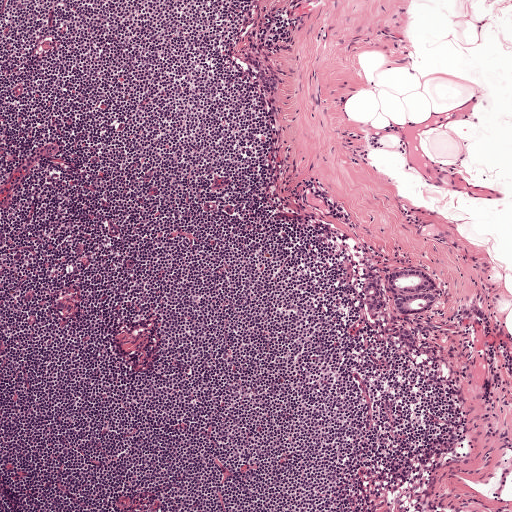
A 1-mm field of an H&E-stained sentinel lymph node from a breast-cancer patient (whole-slide image), shown at about 5×.
Question: Describe where the metastatic carcinoma lies in this crop.
Answer: Boundaries of five metastatic tumour regions, simplified and listed clockwise, largest first: region 1: (416, 267), (431, 274), (438, 281), (443, 291), (440, 301), (434, 310), (424, 314), (402, 316), (397, 315), (391, 306), (385, 275), (395, 270); region 2: (370, 270), (379, 275), (386, 297), (386, 304), (373, 313), (368, 308), (365, 285); region 3: (244, 54), (250, 54), (269, 70), (277, 79), (279, 91), (273, 93), (262, 89), (252, 66), (243, 58); region 4: (388, 326), (399, 329), (397, 331), (408, 331), (413, 336), (415, 344), (414, 349), (407, 348), (398, 340), (395, 333), (397, 332), (390, 334), (385, 332), (384, 328); region 5: (476, 305), (481, 307), (484, 319), (481, 319), (475, 316), (466, 318), (457, 314), (459, 310).
The annotated tumour makes up under 5% of the crop.